This is a crop of a whole-slide image: an H&E-stained breast-cancer sentinel lymph node section at roughly 20× magnification (the crop spans about 0.25 mm).
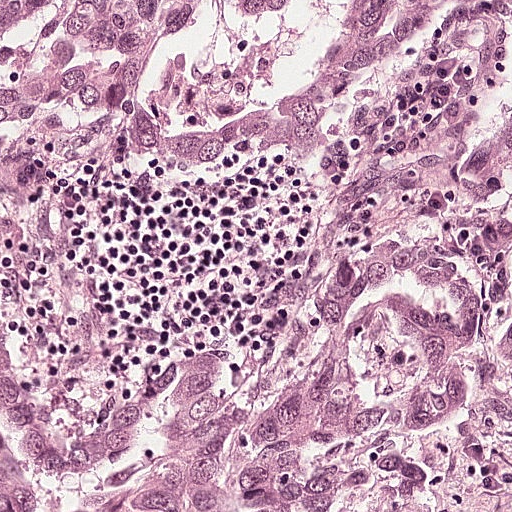
This field holds annotated metastatic tumour.
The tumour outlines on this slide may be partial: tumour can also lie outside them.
The outlined metastatic tumour's edge, as a closed clockwise path of 11 points: (0, 315), (18, 315), (54, 368), (96, 388), (128, 386), (166, 356), (209, 344), (231, 386), (231, 415), (182, 510), (0, 511).
The annotated tumour makes up about 10% of the crop.